Image:
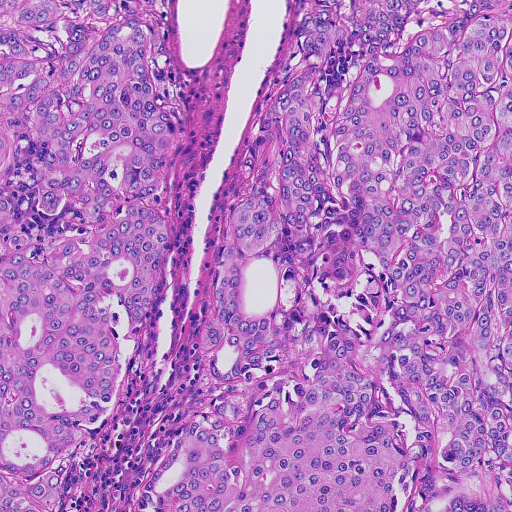
A 0.46-mm field of an H&E-stained sentinel lymph node from a breast-cancer patient (whole-slide image), shown at about 10×.
Question:
Which parts of this field are metastatic tumour? Answer with the outline of each region, in pixels.
Answer:
Boundaries of two metastatic tumour regions, simplified and listed clockwise, largest first: region 1: (305, 0), (511, 0), (511, 511), (149, 508), (149, 471), (204, 396), (196, 322), (214, 244), (250, 180), (256, 122); region 2: (0, 0), (150, 0), (187, 129), (167, 183), (164, 300), (78, 453), (63, 508), (0, 511).
Tumour covers about 85% of the frame.